Image:
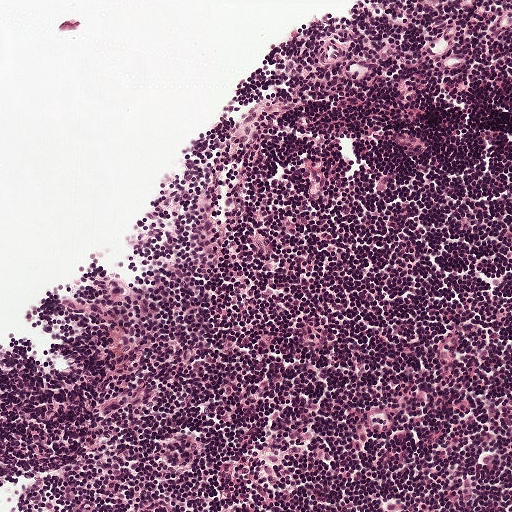
Lymph node section stained with H&E, from a whole-slide image of a breast-cancer sentinel node. Magnification about 10×, about 0.5 mm across the frame.
Question:
Is there metastatic carcinoma in this field?
Answer:
No: no metastatic tumour is outlined anywhere in this field.